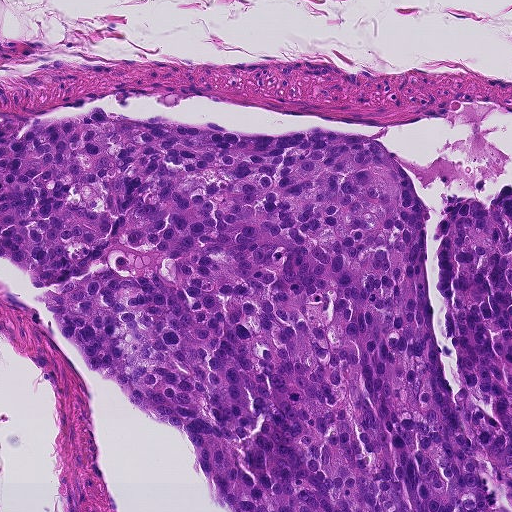
Lymph node section stained with H&E, from a whole-slide image of a breast-cancer sentinel node. Magnification about 10×, about 0.46 mm across the frame.
Tumour region outline (a closed clockwise path, crop pixels): (87, 113), (371, 136), (398, 158), (425, 221), (446, 360), (433, 224), (456, 199), (511, 190), (511, 511), (226, 511), (188, 440), (130, 404), (0, 259), (0, 122).
The annotated tumour makes up about 60% of the crop.